This is a crop of a whole-slide image: an H&E-stained breast-cancer sentinel lymph node section at roughly 20× magnification (the crop spans about 0.23 mm).
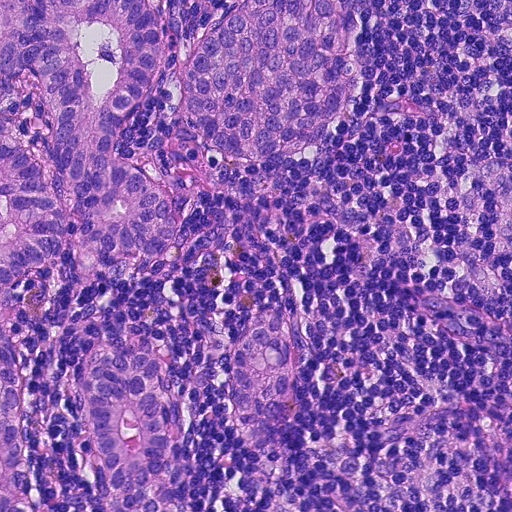
Two metastatic tumour regions, each outlined as a closed clockwise path in crop pixels (x, y), largest first: region 1: (0, 0), (157, 0), (174, 56), (233, 0), (341, 0), (354, 106), (298, 157), (188, 157), (172, 68), (113, 157), (185, 229), (158, 294), (120, 291), (126, 350), (164, 356), (182, 405), (185, 511), (112, 511), (83, 408), (118, 348), (111, 286), (84, 258), (14, 280), (0, 315); region 2: (0, 317), (22, 378), (27, 454), (51, 511), (0, 511).
About 35% of this field is tumour.